Question: 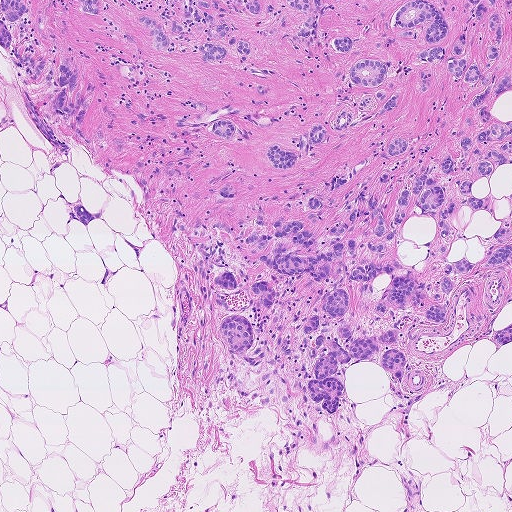
Lymph node section stained with H&E, from a whole-slide image of a breast-cancer sentinel node. Magnification about 5×, about 0.93 mm across the frame.
Roughly what share of this field is metastatic tumour?

Choices:
 (A) about 25% to 45%
 (B) about 50% or more
 (C) about 5% or less
 (D) about 10% to 20%
 (E) none: no tumour is outlined

Answer: (A) about 25% to 45%
The eight largest tumour regions' boundaries, simplified and listed clockwise, largest first: region 1: (465, 0), (511, 0), (511, 267), (452, 276), (436, 325), (338, 284), (355, 337), (397, 329), (400, 386), (355, 358), (328, 376), (334, 413), (231, 390), (221, 320), (254, 302), (210, 285), (273, 271), (209, 229), (225, 221), (245, 238), (260, 204), (262, 233), (376, 188), (397, 134), (410, 142), (374, 194), (388, 225), (409, 175), (443, 178), (479, 88), (437, 60), (414, 90), (429, 46), (389, 21), (431, 2), (441, 45), (460, 33), (487, 72); region 2: (259, 0), (262, 7), (283, 0), (325, 0), (334, 5), (342, 0), (322, 18), (315, 40), (323, 46), (332, 46), (336, 35), (348, 36), (356, 39), (356, 46), (350, 54), (291, 46), (287, 36), (302, 23), (303, 14), (279, 6), (257, 17), (217, 16), (217, 21), (226, 22), (236, 37), (252, 40), (252, 55), (243, 66), (238, 66), (232, 48), (222, 64), (162, 52), (156, 48), (146, 29), (133, 21), (144, 14), (166, 20), (177, 18), (179, 12), (171, 1); region 3: (0, 0), (28, 0), (30, 11), (13, 30), (15, 42), (22, 53), (47, 60), (56, 69), (61, 56), (68, 55), (76, 64), (80, 89), (94, 82), (95, 95), (81, 130), (93, 140), (93, 150), (72, 135), (55, 116), (51, 103), (55, 92), (26, 75), (11, 54), (0, 46); region 4: (362, 58), (375, 59), (387, 65), (386, 78), (379, 87), (384, 92), (386, 98), (396, 91), (402, 91), (396, 110), (339, 134), (329, 134), (324, 142), (317, 145), (310, 143), (309, 153), (300, 158), (298, 165), (294, 168), (272, 168), (265, 150), (274, 142), (287, 150), (298, 151), (300, 148), (297, 139), (301, 133), (307, 132), (311, 124), (328, 124), (335, 114), (344, 110), (372, 110), (382, 102), (374, 100), (368, 90), (350, 84), (350, 64); region 5: (511, 292), (511, 342), (510, 342), (498, 347), (488, 338), (492, 326); region 6: (79, 200), (92, 212), (100, 210), (102, 212), (102, 217), (98, 221), (88, 221), (84, 227), (79, 220), (70, 218), (69, 203); region 7: (223, 120), (236, 125), (237, 136), (234, 141), (222, 140), (212, 133), (209, 122); region 8: (79, 0), (102, 0), (105, 4), (106, 10), (95, 14), (86, 14).
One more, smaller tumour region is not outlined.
About 25% of the field is tumour.